Image:
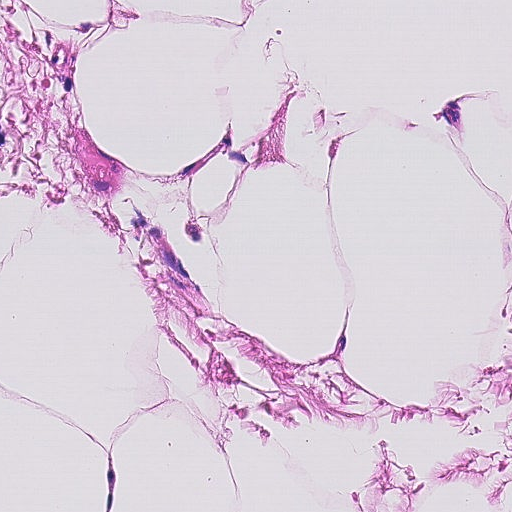
H&E-stained section of a sentinel lymph node (breast cancer), from a whole-slide image, viewed at about 20×: the field is about 0.23 mm across.
Question:
Is there metastatic carcinoma in this field?
Answer:
No: no metastatic tumour is outlined anywhere in this field.